Image:
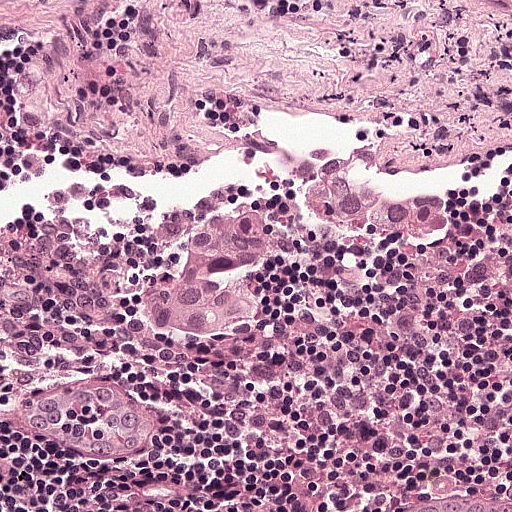
Lymph node section stained with H&E, from a whole-slide image of a breast-cancer sentinel node. Magnification about 20×, about 0.25 mm across the frame.
Question:
Which parts of this field are metastatic tumour? Answer with the outline of each region, in pixels.
Answer:
Two metastatic tumour regions, each outlined as a closed clockwise path in crop pixels (x, y), largest first: region 1: (231, 196), (262, 200), (272, 214), (270, 249), (247, 266), (248, 278), (270, 286), (270, 302), (247, 330), (226, 345), (164, 345), (135, 322), (140, 288), (162, 266), (181, 260), (184, 236), (200, 214); region 2: (320, 164), (332, 164), (380, 188), (428, 187), (457, 206), (454, 222), (436, 234), (405, 243), (346, 238), (298, 208), (293, 195), (306, 174).
Tumour covers about 10% of the frame.